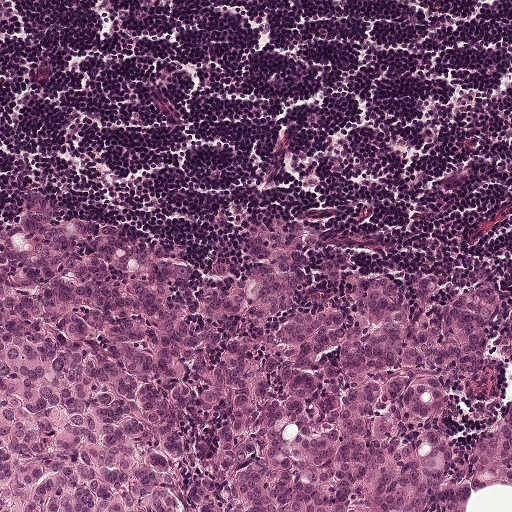
Lymph node section stained with H&E, from a whole-slide image of a breast-cancer sentinel node. Magnification about 10×, about 0.5 mm across the frame.
Tumour region outline (a closed clockwise path, crop pixels): (17, 199), (41, 200), (212, 262), (260, 222), (297, 223), (355, 264), (342, 305), (363, 285), (490, 283), (503, 304), (472, 403), (474, 440), (510, 412), (511, 486), (486, 488), (466, 511), (0, 511), (0, 221).
The annotated tumour makes up about 50% of the crop.